A 1-mm field of an H&E-stained sentinel lymph node from a breast-cancer patient (whole-slide image), shown at about 5×.
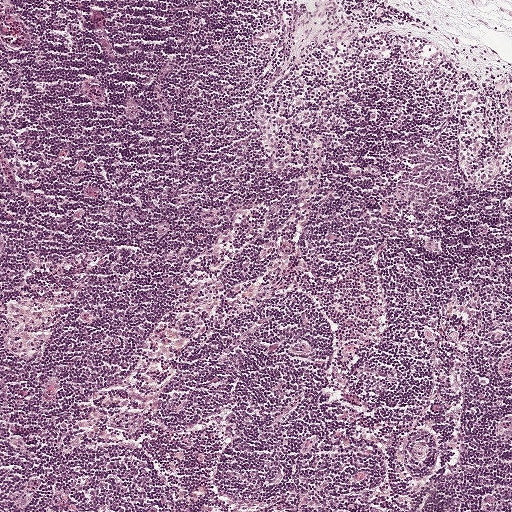
Question: Is there metastatic carcinoma in this field?
Answer: No: no metastatic tumour is outlined anywhere in this field.